Lymph node section stained with H&E, from a whole-slide image of a breast-cancer sentinel node. Magnification about 10×, about 0.5 mm across the frame.
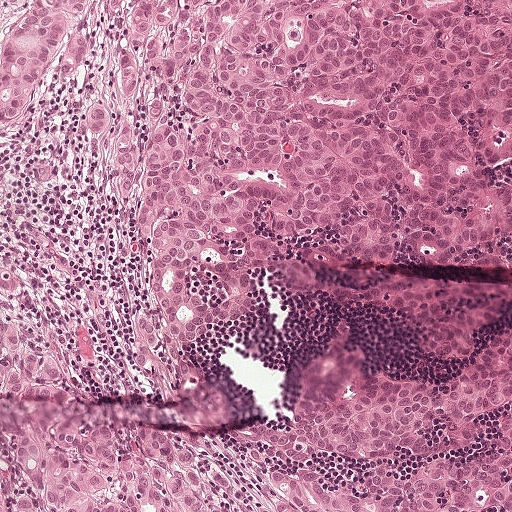
This field holds annotated metastatic tumour.
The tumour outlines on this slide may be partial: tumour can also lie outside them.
Outlines of two tumour regions, largest first (closed clockwise paths, crop pixels): region 1: (180, 0), (511, 0), (511, 180), (360, 228), (286, 228), (182, 257), (150, 237), (139, 202), (151, 92); region 2: (28, 440), (74, 450), (103, 442), (132, 458), (142, 457), (179, 511), (0, 511), (0, 453).
The annotated tumour makes up about 35% of the crop.